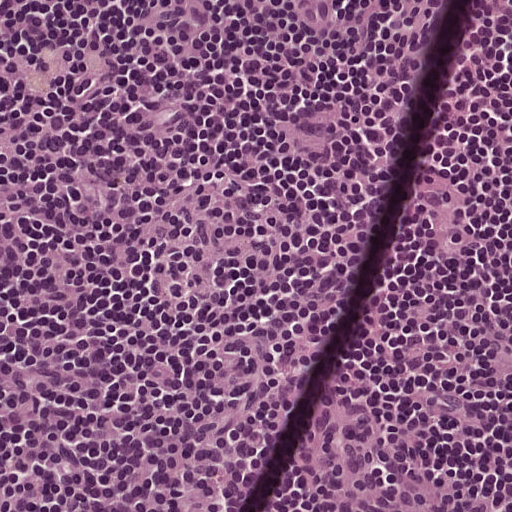
Lymph node section stained with H&E, from a whole-slide image of a breast-cancer sentinel node. Magnification about 20×, about 0.25 mm across the frame.